Question: 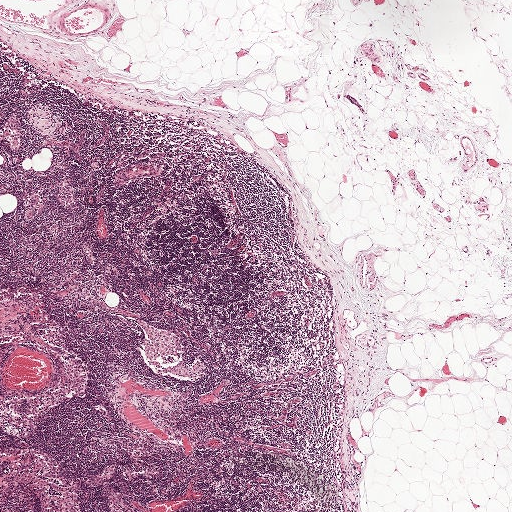
At roughly what magnification is this field shown?

Choices:
 (A) about 10×
 (B) about 2.5×
 (C) about 40×
 (D) about 5×
 (E) about 20×

Answer: (B) about 2.5×
This is a crop of a whole-slide image: an H&E-stained breast-cancer sentinel lymph node section at roughly 2.5× magnification (the crop spans about 2.0 mm).